Question: 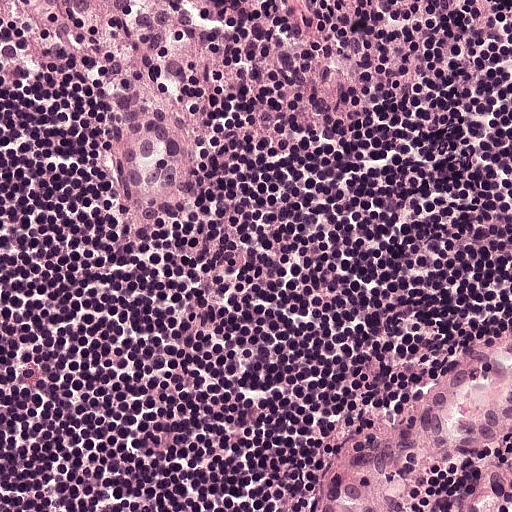
H&E-stained section of a sentinel lymph node (breast cancer), from a whole-slide image, viewed at about 20×: the field is about 0.25 mm across.
Estimate the proportion of this field that is metastatic tumour.

Choices:
 (A) about 10% to 20%
 (B) about 25% to 45%
 (C) about 5% or less
 (D) none: no tumour is outlined
 (E) about 50% or more

Answer: (D) none: no tumour is outlined
No metastatic tumour is outlined in this field.